Image:
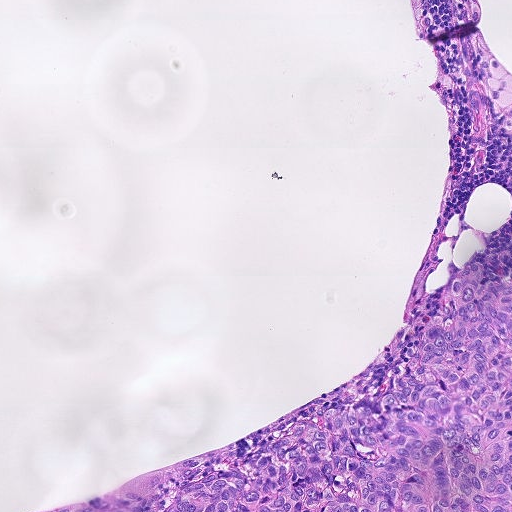
Lymph node section stained with H&E, from a whole-slide image of a breast-cancer sentinel node. Magnification about 10×, about 0.46 mm across the frame.
Question:
Does this lymph node field contain metastatic tumour?
Answer:
Yes.
Tumour region outline (a closed clockwise path, crop pixels): (482, 260), (483, 284), (502, 276), (511, 282), (511, 511), (71, 511), (117, 484), (235, 443), (200, 466), (240, 472), (264, 437), (381, 392), (413, 367), (423, 328), (444, 322), (439, 301), (458, 266).
The annotated tumour makes up about 15% of the crop.